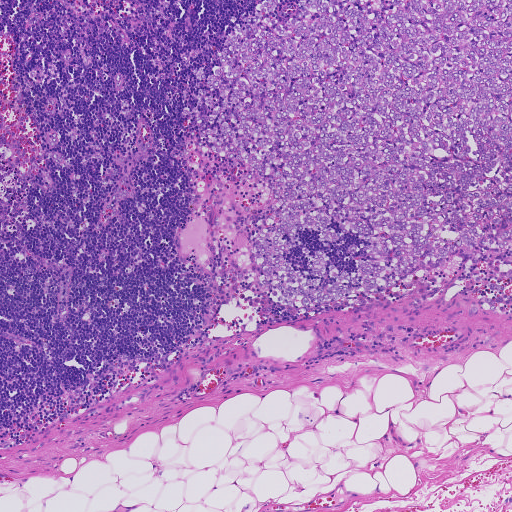
A 0.93-mm field of an H&E-stained sentinel lymph node from a breast-cancer patient (whole-slide image), shown at about 5×.
Question: Describe where the metastatic carcinoma lies in this crop.
Answer: Outlines of four tumour regions, largest first (closed clockwise paths, crop pixels): region 1: (258, 0), (275, 0), (272, 16), (286, 21), (302, 1), (511, 0), (511, 280), (459, 256), (355, 308), (259, 292), (244, 212), (272, 192), (197, 147), (201, 122), (182, 109), (205, 90), (192, 71), (214, 73), (215, 52); region 2: (53, 130), (57, 136), (58, 144), (52, 148), (64, 157), (63, 164), (56, 164), (52, 159), (48, 139), (49, 132); region 3: (493, 282), (501, 284), (504, 290), (501, 296), (504, 301), (500, 303), (489, 304), (484, 299), (488, 296), (490, 299), (496, 299), (498, 293), (490, 290), (489, 287); region 4: (117, 72), (120, 73), (121, 80), (121, 86), (119, 88), (115, 88), (115, 76).
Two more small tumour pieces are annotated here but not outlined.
The annotated tumour makes up about 30% of the crop.

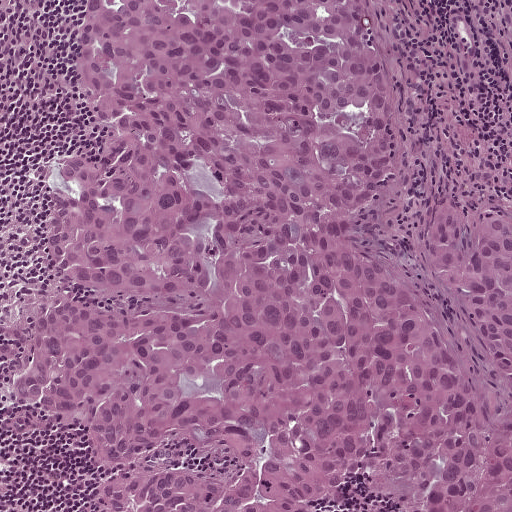
This is a crop of a whole-slide image: an H&E-stained breast-cancer sentinel lymph node section at roughly 10× magnification (the crop spans about 0.5 mm).
Question: Describe where the metastatic carcinoma lies in this crop.
Answer: The outlined metastatic tumour's edge, as a closed clockwise path of 24 points: (79, 0), (384, 0), (412, 116), (370, 228), (501, 408), (421, 232), (431, 192), (511, 192), (511, 511), (396, 511), (364, 471), (322, 511), (92, 511), (102, 475), (83, 432), (17, 410), (0, 381), (0, 328), (54, 284), (44, 176), (64, 154), (94, 158), (104, 132), (66, 60).
The annotated tumour makes up about 80% of the crop.

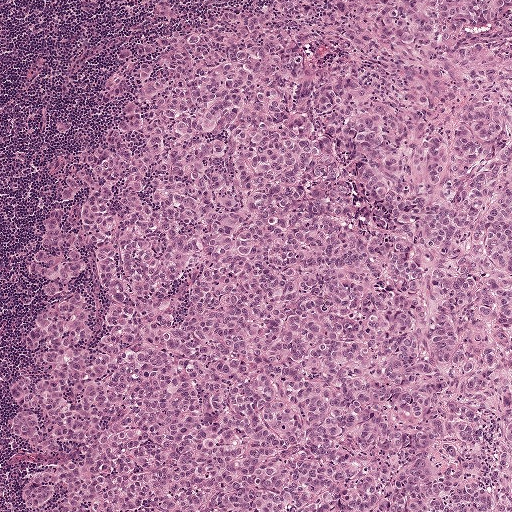
A 1-mm field of an H&E-stained sentinel lymph node from a breast-cancer patient (whole-slide image), shown at about 5×.
Question: Describe where the metastatic carcinoma lies in this crop.
Answer: The outlined metastatic tumour's edge, as a closed clockwise path of 16 points: (256, 0), (511, 0), (511, 511), (21, 511), (8, 391), (34, 326), (38, 284), (24, 256), (40, 213), (75, 155), (112, 126), (118, 101), (104, 108), (102, 98), (123, 44), (207, 26).
About 90% of the image area is annotated as tumour.

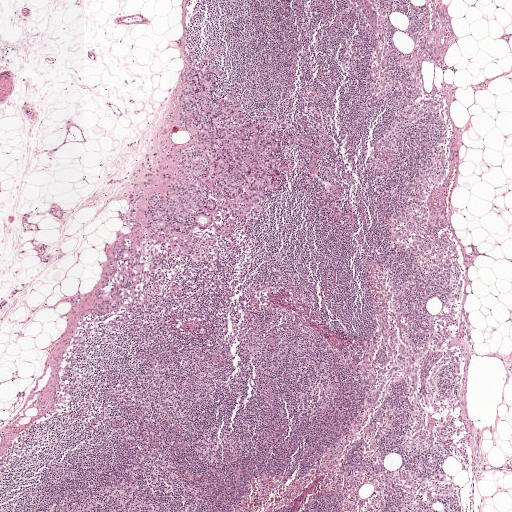
Lymph node section stained with H&E, from a whole-slide image of a breast-cancer sentinel node. Magnification about 2.5×, about 2.0 mm across the frame.
Question: Describe where the metastatic carcinoma lies in this crop.
Answer: Three metastatic tumour regions, each outlined as a closed clockwise path in crop pixels (x, y), largest first: region 1: (217, 63), (218, 96), (240, 87), (252, 118), (273, 109), (273, 153), (284, 159), (284, 186), (266, 211), (235, 219), (223, 207), (206, 231), (196, 228), (207, 251), (197, 260), (154, 241), (139, 219), (161, 176), (176, 174), (163, 160), (193, 139), (176, 125), (183, 76); region 2: (123, 245), (127, 246), (133, 250), (134, 257), (130, 262), (122, 261), (117, 256), (117, 249); region 3: (221, 45), (225, 49), (215, 58), (205, 63), (201, 56), (213, 47).
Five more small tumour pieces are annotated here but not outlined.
The annotated tumour makes up about 5% of the crop.